H&E-stained section of a sentinel lymph node (breast cancer), from a whole-slide image, viewed at about 2.5×: the field is about 2.0 mm across.
Image:
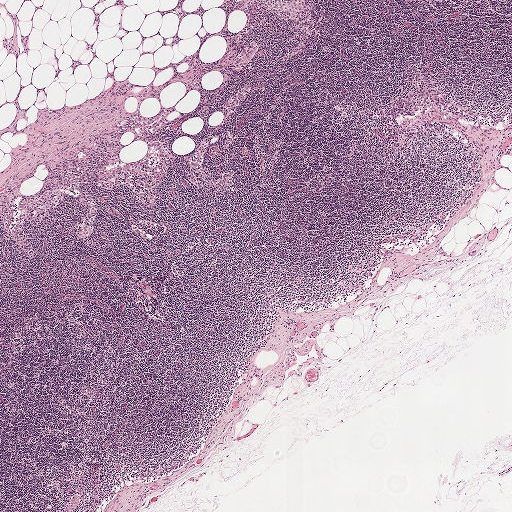
Question:
Does this lymph node field contain metastatic tumour?
Answer:
No. No metastatic tumour is outlined in this field.